Lymph node section stained with H&E, from a whole-slide image of a breast-cancer sentinel node. Magnification about 20×, about 0.25 mm across the frame.
Image:
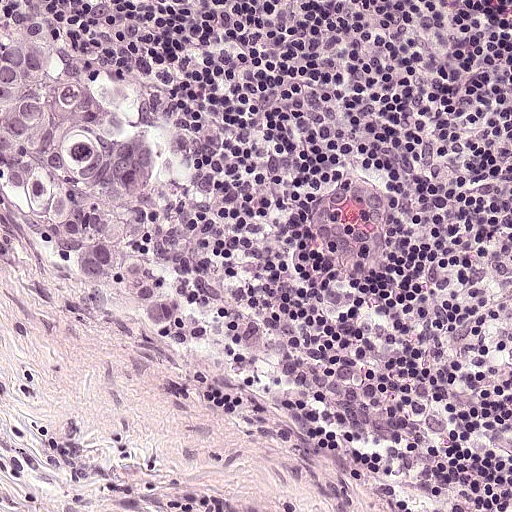
Question:
Is any metastatic breast cancer visible in this crop?
Answer:
Yes.
Metastatic tumour outline, simplified to 18 points and listed clockwise in crop pixels (x, y): (25, 18), (78, 54), (109, 122), (140, 139), (162, 182), (196, 204), (222, 274), (262, 324), (266, 349), (254, 355), (227, 350), (207, 330), (182, 344), (142, 341), (96, 300), (50, 276), (1, 207), (0, 20).
About 15% of the image area is annotated as tumour.